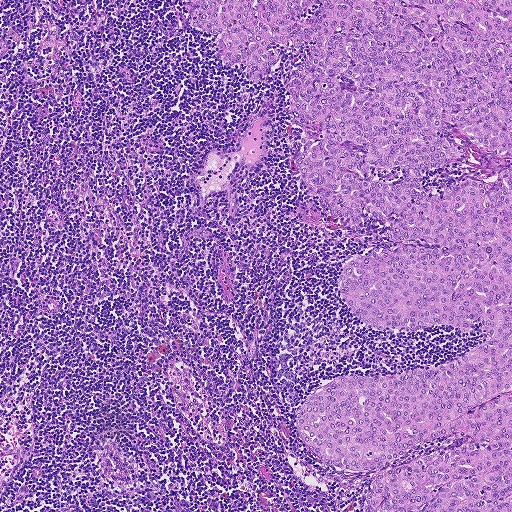
Lymph node section stained with H&E, from a whole-slide image of a breast-cancer sentinel node. Magnification about 5×, about 0.93 mm across the frame.
This field holds annotated metastatic tumour.
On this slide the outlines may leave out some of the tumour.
Metastatic tumour outline, simplified to 21 points and listed clockwise in crop pixels (x, y): (511, 0), (511, 511), (363, 506), (376, 476), (465, 434), (366, 470), (304, 445), (305, 398), (487, 331), (353, 314), (344, 265), (443, 246), (386, 240), (396, 214), (356, 228), (301, 178), (287, 84), (314, 40), (274, 44), (247, 79), (181, 1).
About 35% of the image area is annotated as tumour.